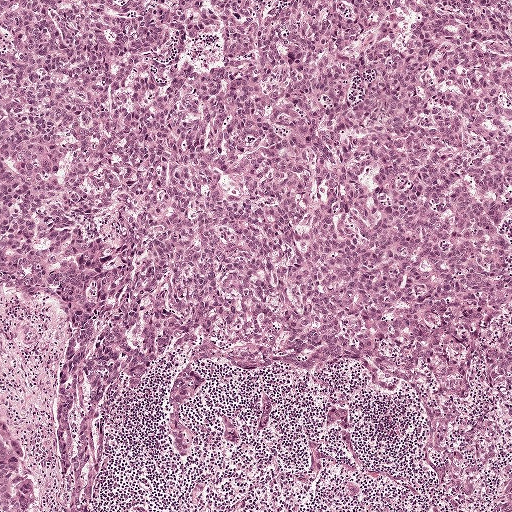
H&E-stained section of a sentinel lymph node (breast cancer), from a whole-slide image, viewed at about 5×: the field is about 1 mm across.
Metastatic tumour is annotated in this field.
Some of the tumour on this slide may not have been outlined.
Boundaries of two metastatic tumour regions, simplified and listed clockwise, largest first: region 1: (0, 0), (511, 0), (511, 317), (483, 332), (459, 394), (398, 372), (366, 381), (342, 358), (303, 374), (176, 351), (111, 388), (90, 508), (63, 511), (50, 446), (61, 319), (47, 298), (1, 286); region 2: (0, 416), (15, 438), (21, 463), (36, 492), (37, 508), (35, 511), (0, 511).
The annotated tumour makes up about 75% of the crop.